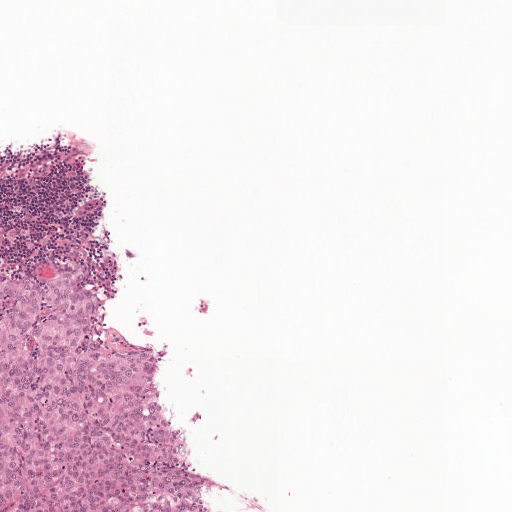
Lymph node section stained with H&E, from a whole-slide image of a breast-cancer sentinel node. Magnification about 5×, about 1 mm across the frame.
Question: Show where the tumour is in this image.
Answer: The outlined metastatic tumour's edge, as a closed clockwise path of 12 points: (85, 264), (84, 283), (109, 294), (111, 316), (169, 343), (176, 407), (190, 424), (213, 506), (232, 511), (0, 511), (0, 269), (31, 282).
Tumour covers about 15% of the frame.

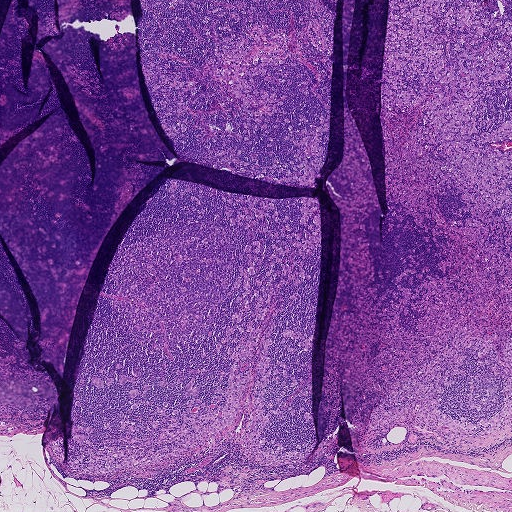
Lymph node section stained with H&E, from a whole-slide image of a breast-cancer sentinel node. Magnification about 2.5×, about 1.9 mm across the frame.
Question: Show where the tumour is in this image.
Answer: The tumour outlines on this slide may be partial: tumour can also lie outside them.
Boundaries of three metastatic tumour regions, simplified and listed clockwise, largest first: region 1: (511, 0), (511, 431), (458, 445), (407, 419), (366, 448), (343, 421), (314, 460), (340, 252), (326, 183), (343, 155), (344, 95), (388, 211), (379, 120), (388, 6); region 2: (170, 177), (317, 197), (312, 278), (284, 287), (296, 300), (275, 319), (313, 333), (316, 432), (296, 412), (263, 437), (285, 451), (316, 438), (307, 459), (260, 466), (223, 440), (89, 477), (59, 467), (41, 446), (40, 425), (1, 434), (0, 401), (51, 410), (42, 445), (70, 437), (76, 382), (116, 363), (138, 367), (141, 382), (165, 376), (167, 356), (119, 327), (116, 285), (104, 280), (123, 237), (194, 215), (189, 194), (166, 190); region 3: (140, 0), (336, 0), (328, 153), (316, 188), (183, 161), (152, 104), (138, 40).
About 60% of the image area is annotated as tumour.

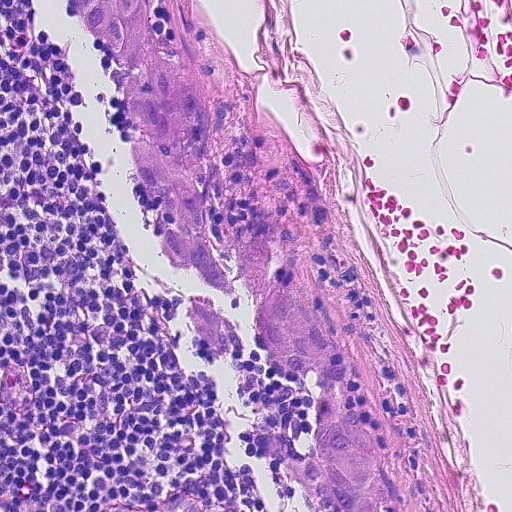
Lymph node section stained with H&E, from a whole-slide image of a breast-cancer sentinel node. Magnification about 20×, about 0.23 mm across the frame.
Question: Show where the tumour is in this image.
Answer: Metastatic tumour outline, simplified to 24 points and listed clockwise in crop pixels (x, y): (67, 0), (143, 0), (149, 34), (204, 76), (215, 108), (203, 210), (230, 230), (264, 233), (325, 282), (350, 346), (347, 414), (378, 428), (398, 511), (324, 511), (284, 482), (283, 460), (310, 456), (310, 390), (254, 352), (240, 286), (233, 300), (153, 238), (131, 175), (117, 76).
About 15% of this field is tumour.

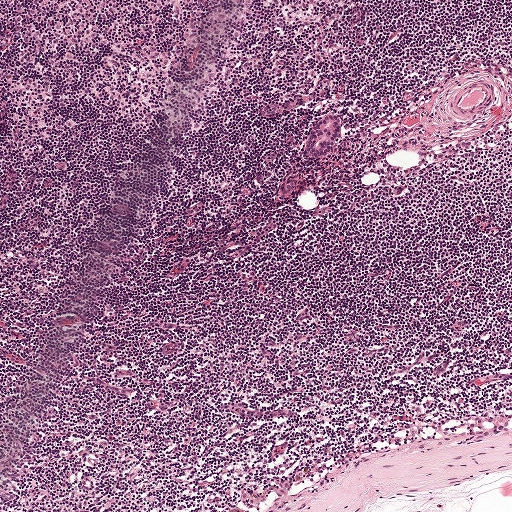
H&E-stained section of a sentinel lymph node (breast cancer), from a whole-slide image, viewed at about 5×: the field is about 1 mm across.
Question: Show where the tumour is in this image.
Answer: Boundaries of two metastatic tumour regions, simplified and listed clockwise, largest first: region 1: (339, 116), (342, 125), (342, 132), (329, 155), (323, 157), (312, 157), (307, 154), (307, 146), (313, 131), (325, 117); region 2: (286, 181), (294, 181), (295, 185), (295, 194), (287, 199), (281, 198), (281, 189).
Tumour covers under 5% of the frame.